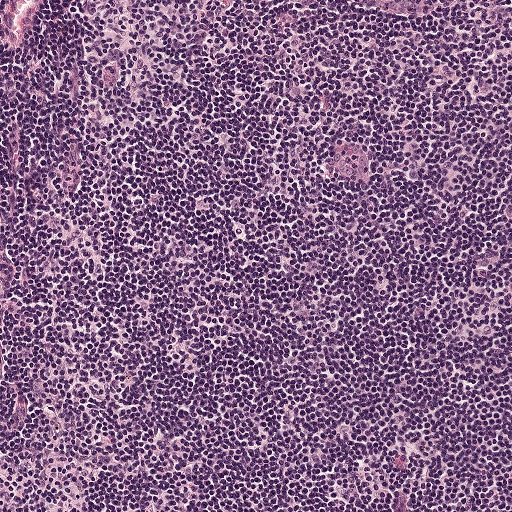
Lymph node section stained with H&E, from a whole-slide image of a breast-cancer sentinel node. Magnification about 10×, about 0.5 mm across the frame.